Question: 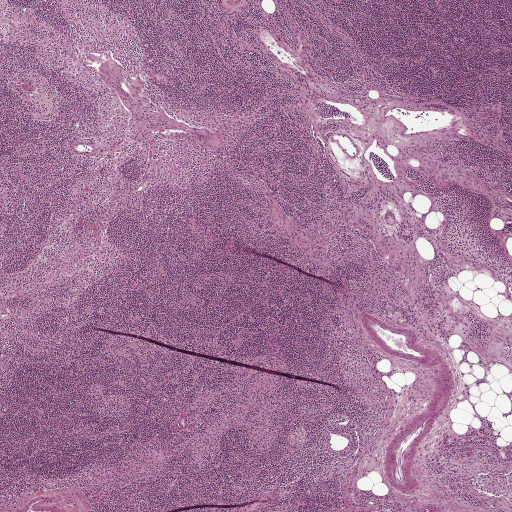
About what magnification does this crop show?

Choices:
 (A) about 10×
 (B) about 20×
 (C) about 5×
 (D) about 2.5×
 (E) about 40×

Answer: (D) about 2.5×
H&E-stained section of a sentinel lymph node (breast cancer), from a whole-slide image, viewed at about 2.5×: the field is about 2.0 mm across.